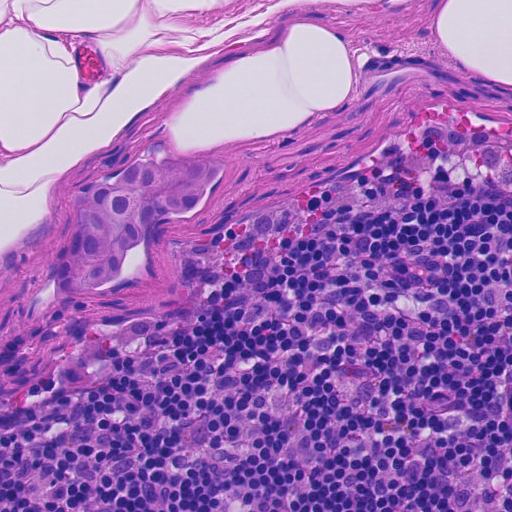
A 0.23-mm field of an H&E-stained sentinel lymph node from a breast-cancer patient (whole-slide image), shown at about 20×.
Metastatic tumour outline, simplified to 17 points and listed clockwise in crop pixels (x, y): (178, 152), (229, 160), (224, 180), (210, 187), (202, 208), (188, 218), (170, 218), (154, 230), (118, 280), (70, 296), (50, 292), (44, 282), (42, 262), (66, 211), (68, 184), (122, 172), (134, 160).
The annotated tumour makes up about 5% of the crop.